Question: 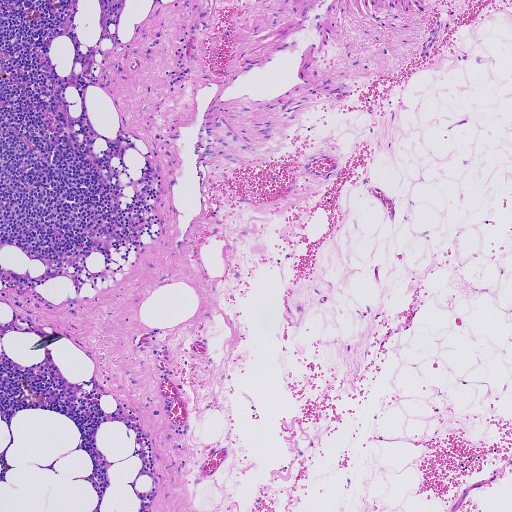
At roughly what magnification is this field shown?

Choices:
 (A) about 2.5×
 (B) about 20×
 (C) about 5×
 (D) about 40×
 (E) about 10×

Answer: (C) about 5×
H&E-stained section of a sentinel lymph node (breast cancer), from a whole-slide image, viewed at about 5×: the field is about 0.93 mm across.